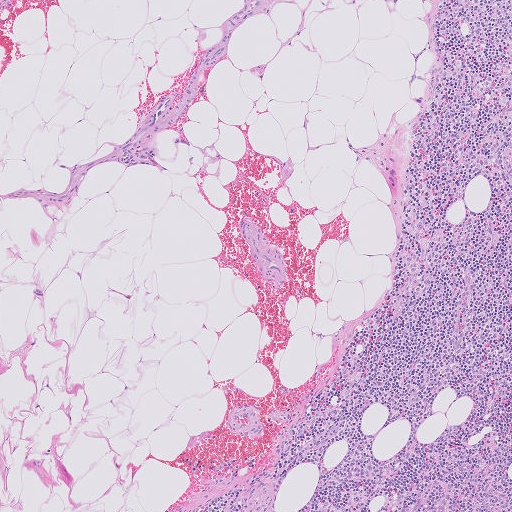
H&E-stained section of a sentinel lymph node (breast cancer), from a whole-slide image, viewed at about 5×: the field is about 1.0 mm across.